H&E-stained section of a sentinel lymph node (breast cancer), from a whole-slide image, viewed at about 10×: the field is about 0.46 mm across.
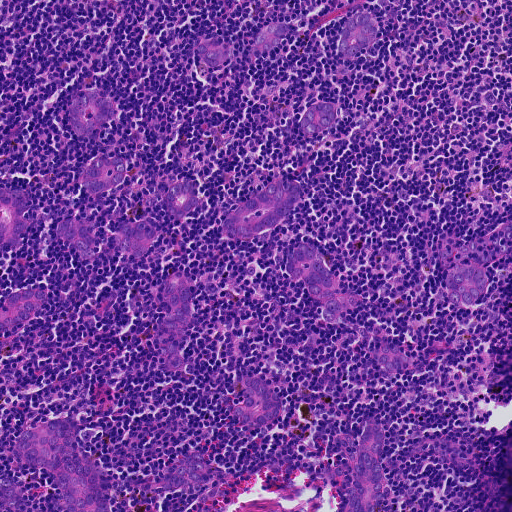
Outlines of the eight largest metastatic tumour regions, each a closed clockwise path in crop pixels (x, y), largest first: region 1: (52, 419), (86, 428), (95, 434), (81, 449), (95, 466), (109, 496), (111, 511), (66, 511), (57, 478), (49, 470), (27, 465), (18, 459), (13, 449), (16, 440), (32, 426); region 2: (376, 420), (384, 430), (380, 459), (382, 469), (388, 489), (387, 499), (381, 511), (349, 511), (344, 478), (332, 476), (334, 465), (339, 461), (347, 468), (349, 484), (362, 452), (362, 432), (367, 423); region 3: (287, 177), (296, 181), (301, 189), (300, 200), (264, 235), (246, 241), (235, 241), (226, 238), (221, 229), (223, 219), (262, 192), (276, 179); region 4: (306, 243), (323, 254), (328, 263), (332, 284), (337, 292), (360, 295), (360, 304), (342, 312), (337, 320), (327, 322), (322, 314), (323, 304), (310, 295), (300, 278), (295, 281), (287, 275), (285, 265), (287, 256), (296, 244); region 5: (174, 272), (185, 272), (192, 279), (193, 318), (182, 346), (184, 365), (175, 370), (166, 366), (154, 339), (156, 329), (168, 314), (164, 287), (166, 278); region 6: (86, 90), (106, 93), (112, 100), (115, 110), (113, 119), (106, 126), (87, 135), (77, 134), (68, 119), (66, 109), (70, 100); region 7: (252, 376), (262, 378), (278, 393), (281, 413), (266, 424), (256, 425), (234, 418), (235, 408), (243, 403), (249, 394), (242, 388), (242, 378); region 8: (466, 259), (486, 269), (485, 287), (482, 297), (474, 304), (461, 307), (451, 304), (447, 294), (440, 286), (444, 276), (456, 261).
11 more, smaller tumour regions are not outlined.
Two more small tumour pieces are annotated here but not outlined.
Tumour covers about 15% of the frame.